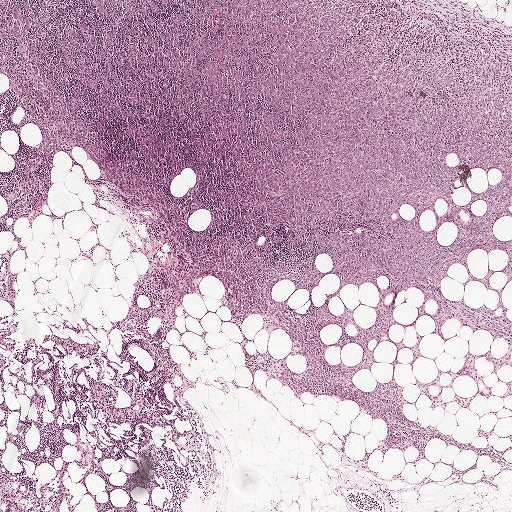
Lymph node section stained with H&E, from a whole-slide image of a breast-cancer sentinel node. Magnification about 2.5×, about 2.0 mm across the frame.
Question: Which parts of this field are metastatic tumour? Answer with the outline of each region, in pixels.
Answer: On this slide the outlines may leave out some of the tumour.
The outlined metastatic tumour's edge, as a closed clockwise path of 40 points: (0, 0), (457, 0), (505, 21), (511, 217), (492, 231), (511, 240), (511, 397), (420, 396), (415, 377), (469, 348), (507, 352), (454, 319), (443, 345), (419, 317), (423, 357), (398, 352), (394, 380), (407, 419), (477, 449), (490, 409), (511, 410), (488, 442), (511, 434), (511, 473), (434, 438), (418, 459), (377, 451), (385, 424), (353, 401), (269, 377), (290, 339), (219, 306), (215, 277), (147, 298), (177, 261), (155, 216), (65, 143), (36, 210), (43, 135), (3, 74).
The outline encloses 38 non-tumour holes totalling about 10% of the region's area.
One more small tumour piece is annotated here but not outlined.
About 55% of the image area is annotated as tumour.